H&E-stained section of a sentinel lymph node (breast cancer), from a whole-slide image, viewed at about 10×: the field is about 0.5 mm across.
Question: 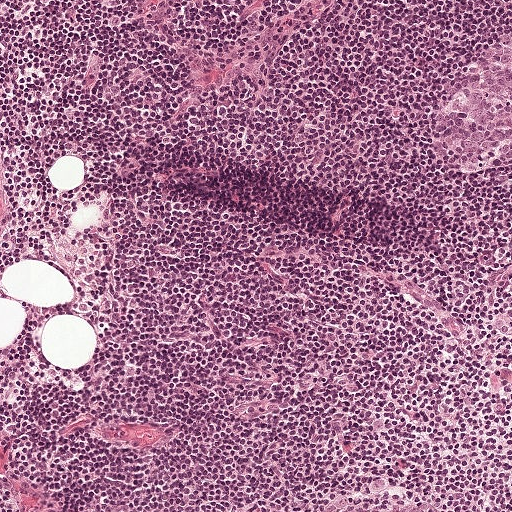
Roughly what share of this field is metastatic tumour?

Choices:
 (A) about 5% or less
 (B) about 50% or more
 (C) about 25% to 45%
 (D) none: no tumour is outlined
 (E) about 10% to 20%

Answer: (D) none: no tumour is outlined
No metastatic tumour is outlined in this field.